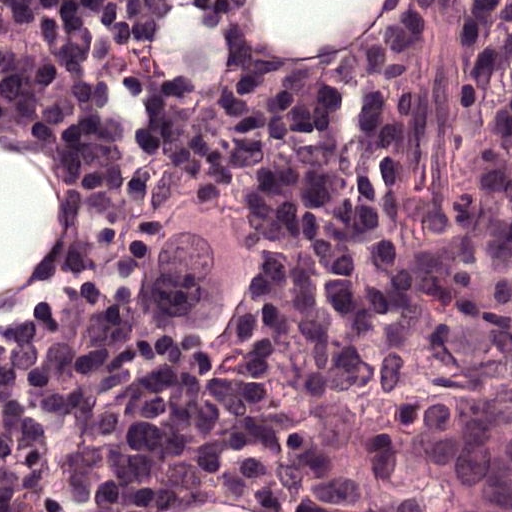
A 0.12-mm field of an H&E-stained sentinel lymph node from a breast-cancer patient (whole-slide image), shown at about 40×.
Two metastatic tumour regions, each outlined as a closed clockwise path in crop pixels (x, y), largest first: region 1: (511, 0), (511, 511), (283, 511), (313, 444), (372, 415), (375, 393), (405, 352), (457, 226); region 2: (186, 197), (291, 242), (294, 319), (245, 355), (168, 355), (150, 347), (136, 315), (131, 265), (154, 228).
The annotated tumour makes up about 25% of the crop.